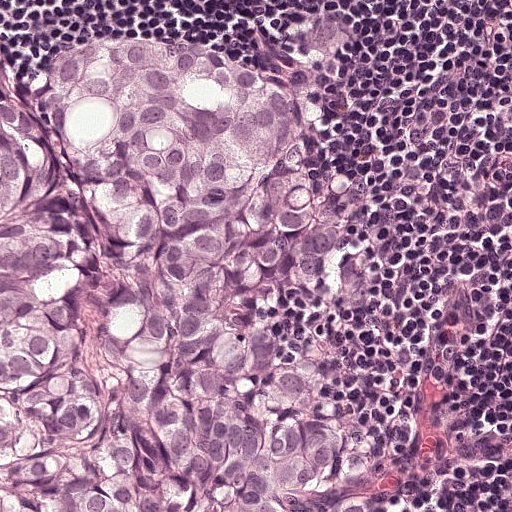
A 0.25-mm field of an H&E-stained sentinel lymph node from a breast-cancer patient (whole-slide image), shown at about 20×.
Tumour region outline (a closed clockwise path, crop pixels): (204, 43), (280, 92), (354, 182), (385, 246), (370, 314), (306, 306), (279, 356), (334, 336), (364, 346), (334, 372), (375, 454), (363, 484), (336, 472), (330, 500), (348, 511), (0, 511), (0, 67), (37, 110), (66, 54).
The annotated tumour makes up about 60% of the crop.